Question: 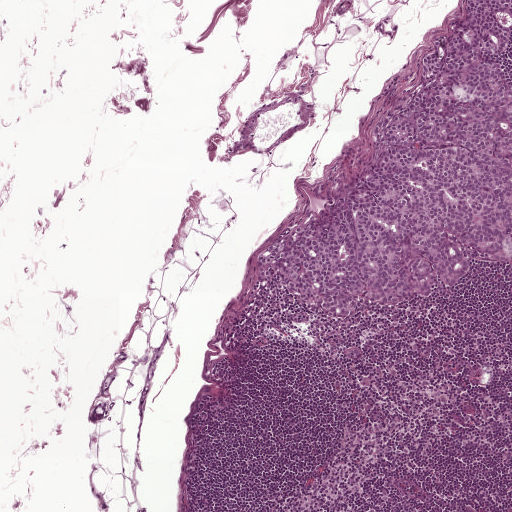
About what magnification does this crop show?

Choices:
 (A) about 2.5×
 (B) about 10×
 (C) about 40×
 (D) about 5×
 (E) about 20×

Answer: (D) about 5×
This is a crop of a whole-slide image: an H&E-stained breast-cancer sentinel lymph node section at roughly 5× magnification (the crop spans about 1 mm).
One metastatic tumour region; its boundary, reduced to 19 corners and listed clockwise: (464, 0), (511, 0), (511, 41), (503, 49), (511, 74), (511, 263), (474, 269), (431, 300), (376, 307), (354, 321), (324, 320), (282, 291), (258, 290), (256, 255), (324, 211), (364, 170), (373, 126), (409, 102), (424, 52).
About 15% of the image area is annotated as tumour.